Lymph node section stained with H&E, from a whole-slide image of a breast-cancer sentinel node. Magnification about 5×, about 1 mm across the frame.
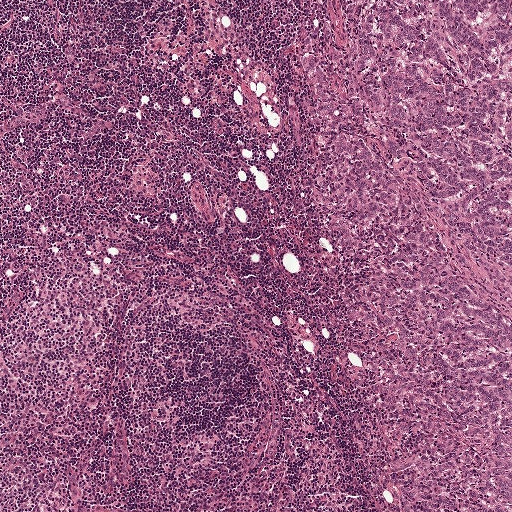
One metastatic tumour region; its boundary, reduced to 6 corners and listed clockwise: (511, 0), (511, 511), (392, 511), (362, 450), (293, 188), (298, 2).
The annotated tumour makes up about 35% of the crop.